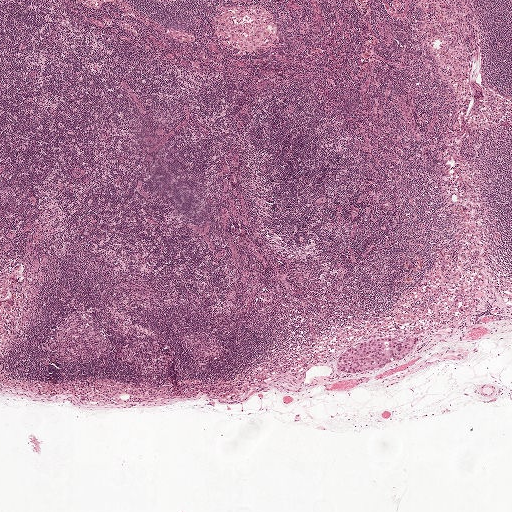
H&E-stained section of a sentinel lymph node (breast cancer), from a whole-slide image, viewed at about 2.5×: the field is about 2.0 mm across.
Metastatic tumour outline, simplified to 13 points and listed clockwise in crop pixels (x, y): (412, 333), (418, 334), (417, 342), (410, 356), (396, 365), (354, 372), (344, 371), (336, 366), (335, 358), (338, 351), (365, 338), (379, 334), (401, 337).
Tumour covers under 5% of the frame.